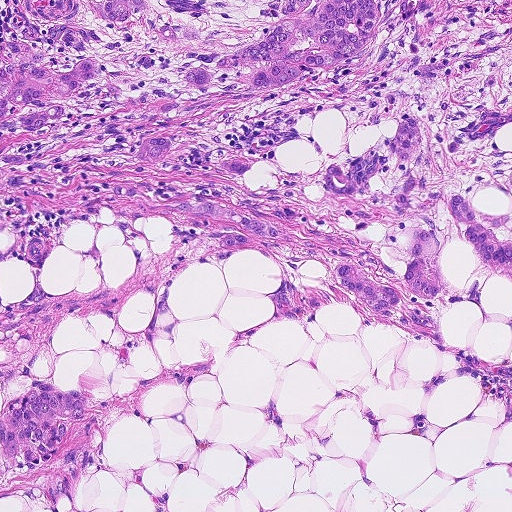
Lymph node section stained with H&E, from a whole-slide image of a breast-cancer sentinel node. Magnification about 10×, about 0.46 mm across the frame.
Metastatic tumour outline, simplified to 23 points and listed clockwise in crop pixels (x, y): (0, 0), (511, 0), (511, 283), (462, 242), (394, 325), (347, 294), (248, 346), (263, 295), (320, 264), (182, 269), (172, 341), (70, 316), (34, 375), (206, 374), (112, 423), (108, 471), (0, 480), (0, 305), (119, 283), (173, 221), (128, 243), (100, 210), (11, 262).
The annotated tumour makes up about 60% of the crop.